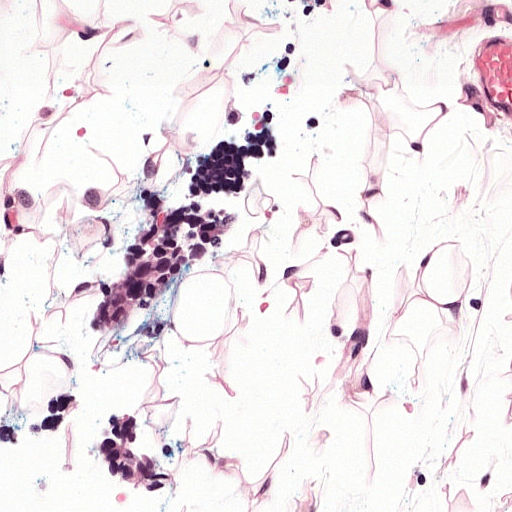
H&E-stained section of a sentinel lymph node (breast cancer), from a whole-slide image, viewed at about 20×: the field is about 0.25 mm across.
Question: Which parts of this field are metastatic tumour? Answer with the outline of each region, in pixels.
Answer: Outlines of two tumour regions, largest first (closed clockwise paths, crop pixels): region 1: (163, 218), (216, 239), (208, 266), (108, 340), (82, 329), (96, 290), (120, 242); region 2: (132, 404), (158, 442), (174, 478), (143, 492), (98, 476), (96, 427), (118, 407).
About 5% of the image area is annotated as tumour.